Image:
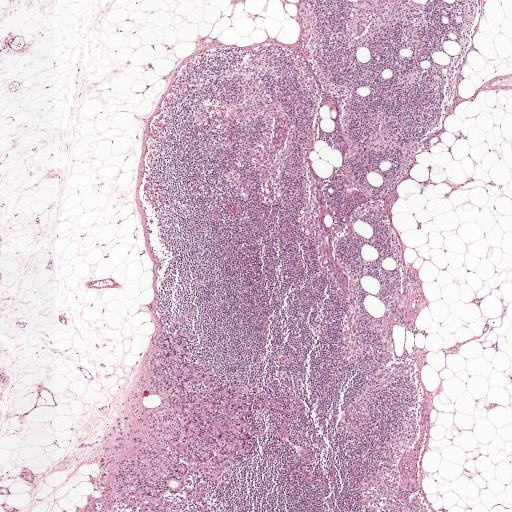
A 2.0-mm field of an H&E-stained sentinel lymph node from a breast-cancer patient (whole-slide image), shown at about 2.5×.
Question:
Trace the edge of each tumour region in this crop, as (x, y) pixel points.
Answer:
Boundaries of two metastatic tumour regions, simplified and listed clockwise, largest first: region 1: (188, 327), (189, 360), (211, 351), (223, 382), (244, 373), (248, 388), (241, 396), (255, 450), (237, 475), (206, 483), (194, 471), (178, 495), (167, 492), (177, 511), (138, 511), (110, 483), (132, 440), (147, 438), (134, 424), (164, 403), (147, 389), (154, 340); region 2: (192, 309), (196, 313), (186, 322), (176, 327), (172, 320), (184, 311).
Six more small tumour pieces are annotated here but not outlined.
About 5% of this field is tumour.